Question: 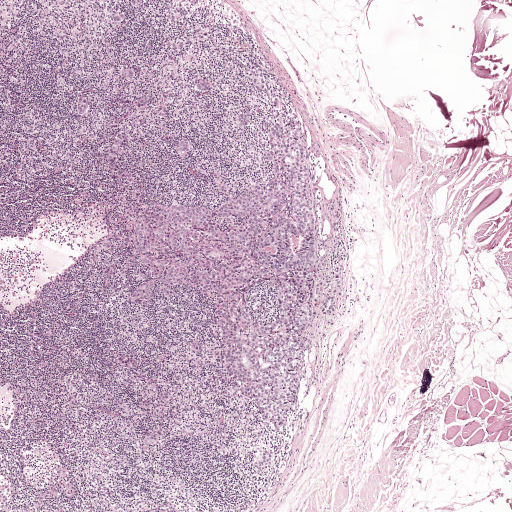
This is a crop of a whole-slide image: an H&E-stained breast-cancer sentinel lymph node section at roughly 2.5× magnification (the crop spans about 2.0 mm).
What fraction of the image area is metastatic tumour?

Choices:
 (A) about 50% or more
 (B) about 10% to 20%
 (C) about 25% to 45%
 (D) about 5% or less
 (E) none: no tumour is outlined

Answer: (B) about 10% to 20%
The eight largest tumour regions' boundaries, simplified and listed clockwise, largest first: region 1: (298, 116), (320, 237), (315, 291), (323, 282), (302, 394), (276, 441), (222, 368), (219, 343), (198, 354), (189, 347), (198, 336), (208, 345), (218, 340), (218, 328), (206, 324), (212, 297), (181, 284), (168, 302), (156, 280), (157, 298), (135, 306), (132, 290), (152, 273), (135, 259), (89, 280), (125, 257), (119, 246), (87, 264), (91, 254), (130, 235), (119, 228), (119, 210), (152, 198), (218, 203), (213, 166), (235, 192), (264, 183), (262, 117); region 2: (119, 353), (137, 356), (141, 362), (138, 367), (139, 374), (145, 376), (150, 374), (156, 376), (159, 381), (159, 390), (170, 390), (172, 393), (170, 407), (158, 406), (162, 425), (166, 430), (165, 442), (154, 447), (148, 457), (142, 455), (139, 449), (140, 442), (149, 432), (159, 426), (156, 404), (140, 410), (132, 401), (134, 395), (140, 394), (150, 402), (156, 403), (157, 392), (145, 388), (144, 382), (141, 377), (136, 373), (117, 367), (112, 362), (114, 356); region 3: (270, 449), (275, 458), (275, 464), (273, 470), (263, 476), (256, 475), (252, 471), (250, 466), (250, 459), (258, 450); region 4: (127, 133), (129, 138), (127, 151), (121, 154), (118, 166), (112, 169), (105, 160), (107, 147), (115, 137); region 5: (185, 5), (190, 10), (190, 16), (186, 21), (175, 27), (169, 27), (165, 15), (168, 9); region 6: (256, 66), (265, 69), (268, 76), (267, 89), (261, 91), (256, 91), (251, 87), (250, 75), (252, 69); region 7: (125, 10), (129, 20), (127, 26), (123, 30), (116, 32), (111, 31), (108, 25), (109, 20), (112, 14), (117, 11); region 8: (184, 137), (193, 144), (193, 151), (191, 157), (187, 160), (177, 156), (173, 151), (174, 145).
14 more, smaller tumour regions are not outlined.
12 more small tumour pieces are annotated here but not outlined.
About 15% of the field is tumour.